A 0.5-mm field of an H&E-stained sentinel lymph node from a breast-cancer patient (whole-slide image), shown at about 10×.
Image:
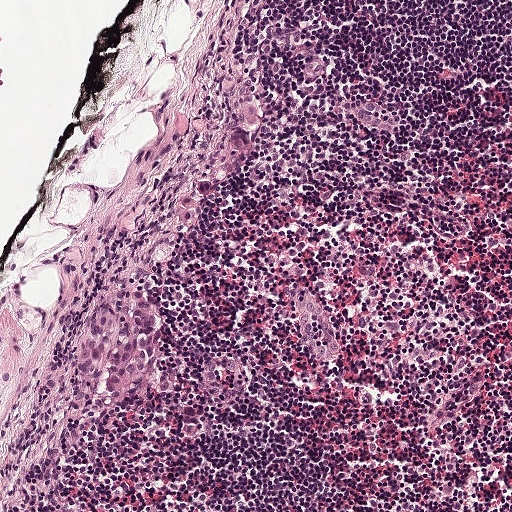
Question:
Trace the edge of each tumour region in this crop, as (x, y) pixel points.
Answer:
One metastatic tumour region; its boundary, reduced to 15 corners and listed clockwise: (135, 279), (157, 296), (160, 314), (153, 366), (130, 388), (112, 388), (96, 376), (96, 389), (83, 399), (62, 396), (62, 357), (66, 344), (74, 325), (105, 288), (118, 280).
Tumour covers about 5% of the frame.